This is a crop of a whole-slide image: an H&E-stained breast-cancer sentinel lymph node section at roughly 40× magnification (the crop spans about 0.12 mm).
Question: 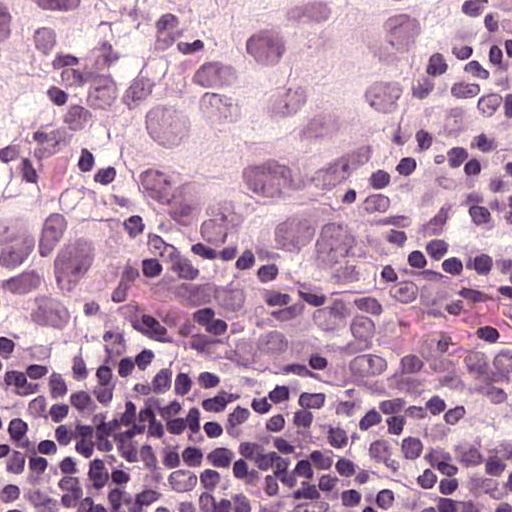
About how much of this crop is taken up by metastatic carcinoma?

Choices:
 (A) about 25% to 45%
 (B) none: no tumour is outlined
 (C) about 10% to 20%
 (D) about 50% or more
 (E) about 5% or less

Answer: (A) about 25% to 45%
About 40% of the field is tumour.
One metastatic tumour region; its boundary, reduced to 12 corners and listed clockwise: (0, 0), (439, 0), (427, 74), (383, 155), (333, 193), (299, 193), (277, 227), (243, 249), (115, 283), (102, 333), (80, 357), (0, 346).